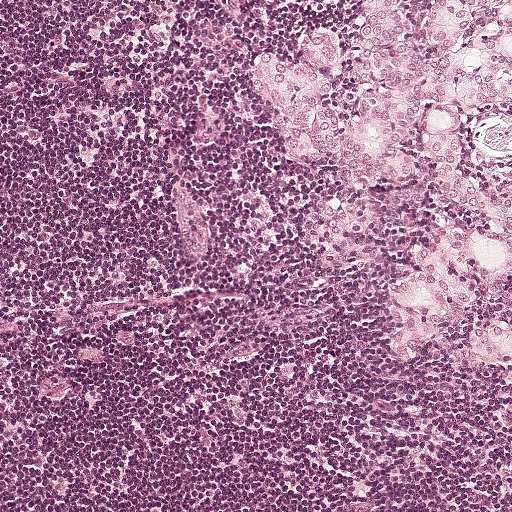
Lymph node section stained with H&E, from a whole-slide image of a breast-cancer sentinel node. Magnification about 10×, about 0.5 mm across the frame.
Question: Does this lymph node field contain metastatic tumour?
Answer: Yes.
Three metastatic tumour regions, each outlined as a closed clockwise path in crop pixels (x, y), largest first: region 1: (511, 0), (511, 116), (474, 111), (456, 153), (511, 195), (511, 285), (401, 364), (379, 355), (387, 281), (446, 224), (442, 208), (390, 182), (370, 264), (316, 274), (296, 219), (328, 182), (275, 164), (250, 78), (316, 30), (360, 38), (367, 2); region 2: (488, 321), (511, 329), (511, 370), (500, 370), (472, 358), (464, 348), (464, 330); region 3: (255, 0), (288, 0), (286, 9), (280, 9), (267, 8).
About 25% of this field is tumour.